Image:
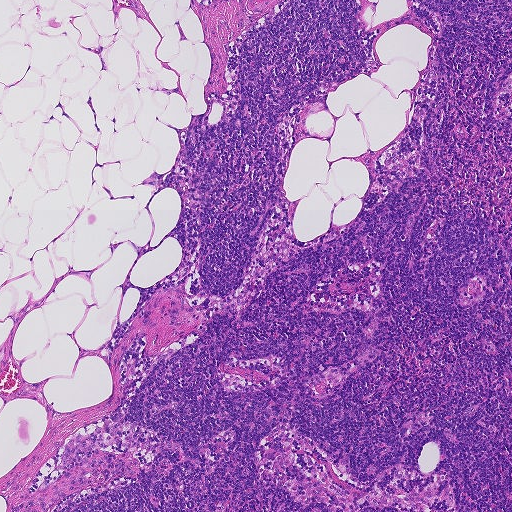
This is a crop of a whole-slide image: an H&E-stained breast-cancer sentinel lymph node section at roughly 5× magnification (the crop spans about 0.93 mm).
Question:
Is any metastatic breast cancer visible in this crop?
Answer:
No. No metastatic tumour is outlined in this field.